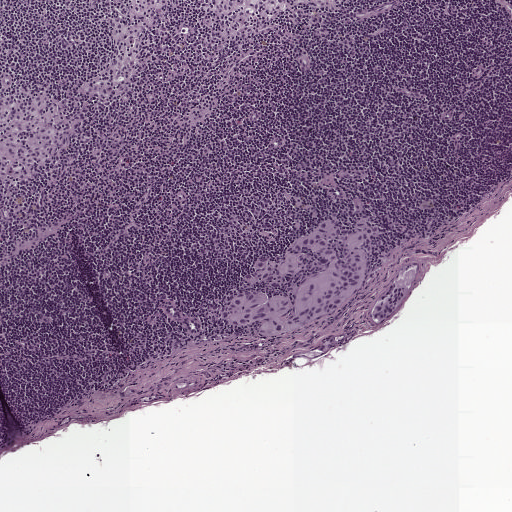
A 1-mm field of an H&E-stained sentinel lymph node from a breast-cancer patient (whole-slide image), shown at about 5×.
Three metastatic tumour regions, each outlined as a closed clockwise path in crop pixels (x, y), largest first: region 1: (358, 195), (366, 203), (368, 217), (383, 232), (363, 280), (332, 317), (270, 338), (262, 337), (254, 325), (231, 327), (206, 310), (206, 303), (212, 300), (270, 284), (237, 286), (235, 279), (257, 256), (272, 258), (325, 217), (333, 217), (346, 229), (356, 218), (351, 198); region 2: (399, 282), (408, 284), (408, 290), (392, 317), (386, 322), (375, 324), (371, 319), (370, 314), (375, 299), (391, 283); region 3: (330, 334), (338, 342), (336, 348), (330, 353), (322, 353), (318, 348), (319, 340), (324, 336).
About 5% of the image area is annotated as tumour.